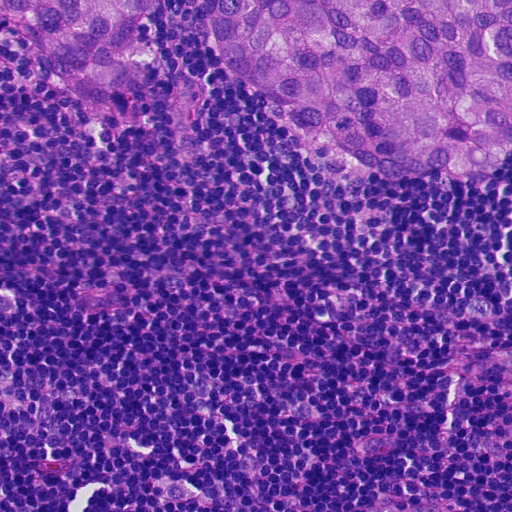
Lymph node section stained with H&E, from a whole-slide image of a breast-cancer sentinel node. Magnification about 20×, about 0.23 mm across the frame.
Boundaries of two metastatic tumour regions, simplified and listed clockwise, largest first: region 1: (185, 0), (511, 0), (511, 155), (483, 179), (444, 172), (367, 179), (327, 168), (295, 144), (275, 109), (218, 52); region 2: (11, 0), (173, 0), (148, 16), (152, 55), (136, 90), (100, 108), (34, 64).
The annotated tumour makes up about 20% of the crop.